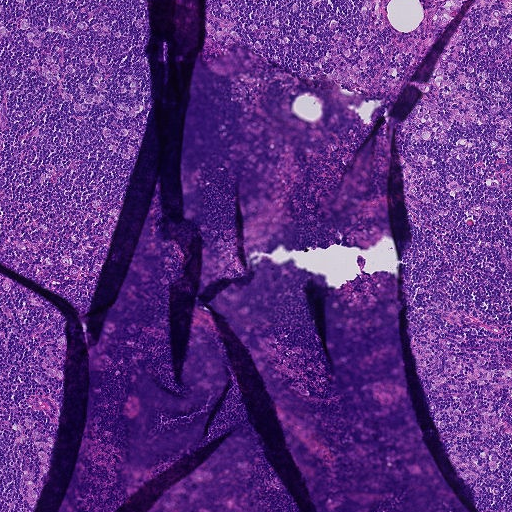
A 0.93-mm field of an H&E-stained sentinel lymph node from a breast-cancer patient (whole-slide image), shown at about 5×.
This field holds annotated metastatic tumour.
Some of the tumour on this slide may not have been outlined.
Boundaries of three metastatic tumour regions, simplified and listed clockwise, largest first: region 1: (204, 0), (511, 0), (511, 511), (483, 511), (430, 414), (412, 347), (402, 258), (412, 238), (395, 126), (422, 94), (408, 84), (387, 112), (229, 40), (214, 61), (201, 63); region 2: (0, 0), (147, 0), (145, 49), (155, 100), (88, 312), (0, 261); region 3: (0, 271), (66, 317), (66, 394), (35, 511), (0, 511).
About 45% of the image area is annotated as tumour.